Lymph node section stained with H&E, from a whole-slide image of a breast-cancer sentinel node. Magnification about 2.5×, about 2.0 mm across the frame.
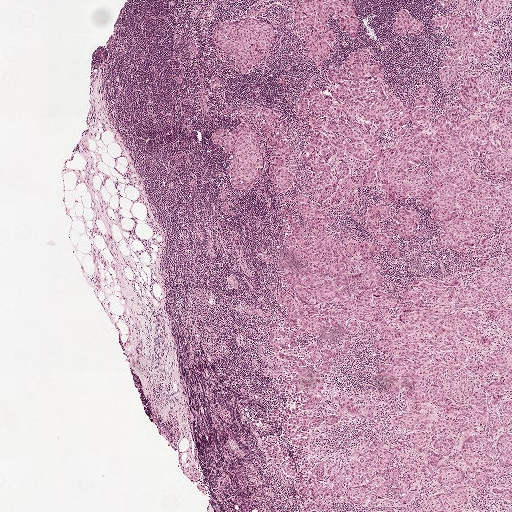
This field holds annotated metastatic tumour.
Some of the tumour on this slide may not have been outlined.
Outlines of five tumour regions, largest first (closed clockwise paths, crop pixels): region 1: (437, 0), (507, 0), (484, 25), (511, 58), (511, 511), (304, 511), (286, 424), (305, 401), (265, 339), (286, 315), (279, 193), (269, 169), (232, 190), (210, 134), (230, 133), (238, 108), (277, 110), (297, 171), (301, 99), (369, 46), (404, 108), (427, 82), (440, 111); region 2: (286, 0), (354, 0), (359, 13), (358, 35), (348, 37), (338, 31), (333, 21), (332, 28), (337, 40), (332, 57), (323, 64), (312, 64), (306, 61), (301, 39), (291, 30); region 3: (255, 18), (264, 21), (270, 25), (274, 35), (274, 43), (271, 51), (263, 61), (246, 74), (233, 72), (234, 60), (216, 48), (213, 41), (218, 26), (224, 23); region 4: (405, 6), (411, 15), (418, 18), (423, 23), (423, 29), (418, 37), (399, 38), (392, 34), (390, 25), (394, 13), (400, 7); region 5: (511, 20), (511, 37), (510, 37), (504, 33), (499, 22), (501, 21), (505, 24).
About 45% of the image area is annotated as tumour.